This is a crop of a whole-slide image: an H&E-stained breast-cancer sentinel lymph node section at roughly 20× magnification (the crop spans about 0.25 mm).
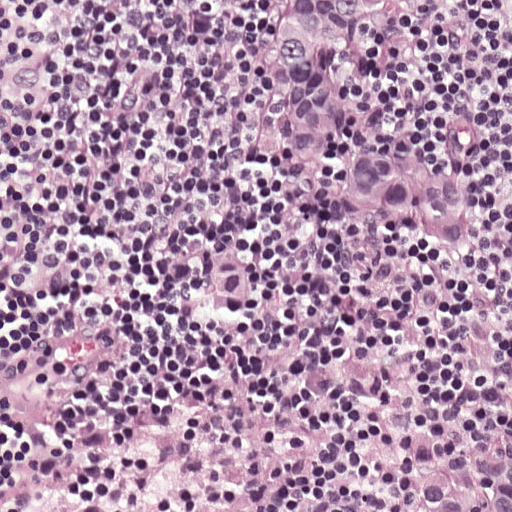
Three metastatic tumour regions, each outlined as a closed clockwise path in crop pixels (x, y), largest first: region 1: (396, 130), (468, 162), (508, 192), (490, 233), (385, 236), (332, 224), (312, 182), (343, 143); region 2: (255, 0), (425, 0), (379, 26), (356, 70), (349, 118), (305, 148), (274, 112), (251, 68), (248, 20); region 3: (511, 422), (511, 511), (333, 511), (364, 471), (410, 442), (462, 424).
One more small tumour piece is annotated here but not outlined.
The annotated tumour makes up about 15% of the crop.